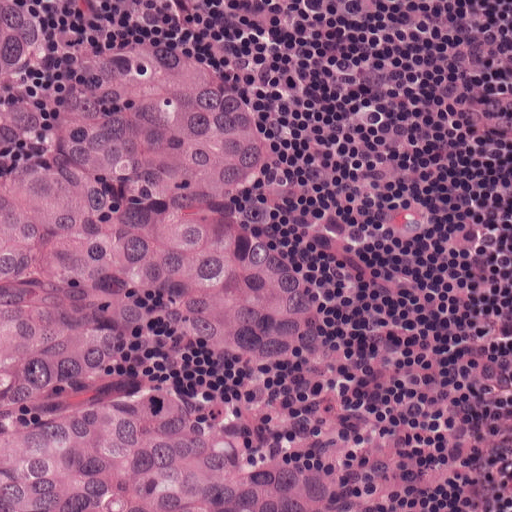
A 0.25-mm field of an H&E-stained sentinel lymph node from a breast-cancer patient (whole-slide image), shown at about 20×.
Tumour region outline (a closed clockwise path, crop pixels): (0, 0), (194, 0), (272, 74), (276, 171), (398, 334), (443, 421), (403, 511), (0, 511).
About 65% of this field is tumour.